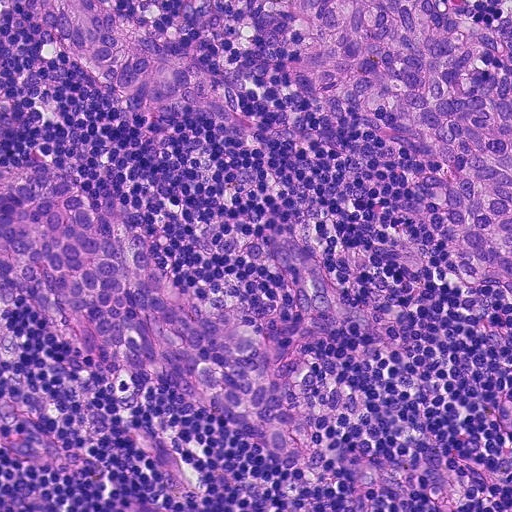
This is a crop of a whole-slide image: an H&E-stained breast-cancer sentinel lymph node section at roughly 20× magnification (the crop spans about 0.23 mm).
Three metastatic tumour regions, each outlined as a closed clockwise path in crop pixels (x, y), largest first: region 1: (70, 160), (90, 197), (146, 216), (178, 296), (238, 286), (277, 324), (303, 323), (284, 276), (218, 239), (312, 249), (340, 320), (295, 352), (366, 400), (304, 430), (332, 483), (294, 498), (230, 416), (156, 376), (110, 395), (27, 296), (2, 307), (0, 166); region 2: (282, 0), (447, 0), (484, 24), (511, 18), (511, 301), (458, 271), (439, 164), (296, 94); region 3: (23, 0), (122, 0), (118, 9), (122, 33), (146, 32), (170, 40), (186, 59), (230, 86), (244, 106), (245, 119), (237, 127), (211, 123), (190, 112), (164, 118), (152, 116), (128, 106), (122, 96), (90, 76), (30, 18), (22, 8).
About 40% of the image area is annotated as tumour.